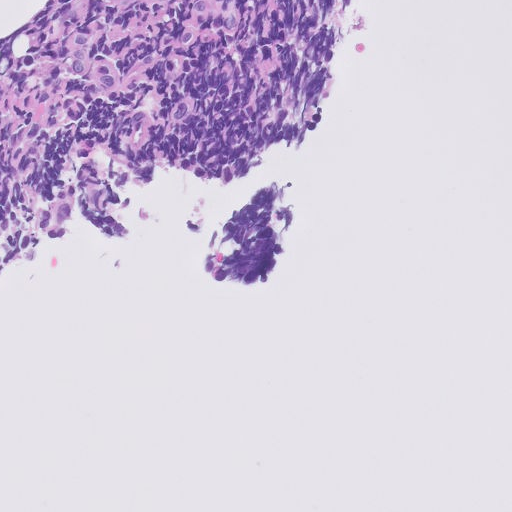
Lymph node section stained with H&E, from a whole-slide image of a breast-cancer sentinel node. Magnification about 20×, about 0.26 mm across the frame.